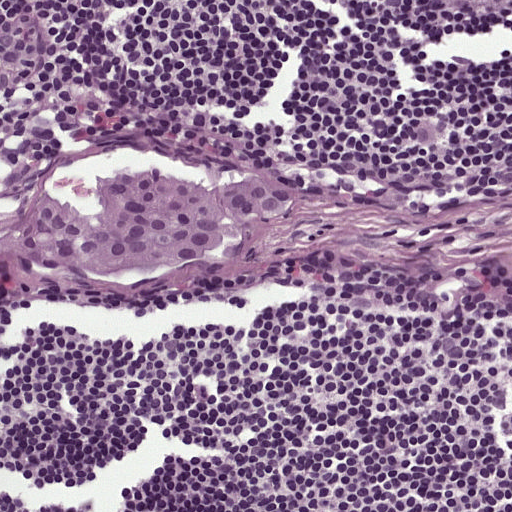
This is a crop of a whole-slide image: an H&E-stained breast-cancer sentinel lymph node section at roughly 20× magnification (the crop spans about 0.25 mm).
Metastatic tumour outline, simplified to 20 points and listed clockwise in crop pixels (x, y): (153, 167), (215, 182), (257, 174), (284, 183), (298, 196), (282, 218), (250, 226), (242, 238), (228, 241), (220, 256), (191, 263), (107, 275), (61, 272), (2, 256), (0, 237), (38, 192), (50, 186), (92, 212), (94, 182), (104, 174).
About 10% of the image area is annotated as tumour.